Image:
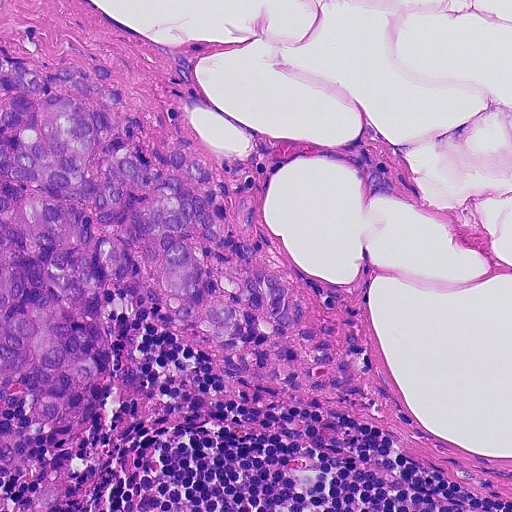
This is a crop of a whole-slide image: an H&E-stained breast-cancer sentinel lymph node section at roughly 20× magnification (the crop spans about 0.23 mm).
Question:
Trace the edge of each tumour region in this crop, as (x, y) pixel points.
Answer:
Metastatic tumour outline, simplified to 18 points and listed clockwise in crop pixels (x, y): (0, 50), (38, 68), (111, 69), (147, 132), (246, 159), (260, 264), (358, 338), (358, 373), (377, 404), (230, 382), (214, 348), (154, 284), (103, 313), (119, 384), (98, 416), (47, 424), (30, 394), (0, 399).
About 30% of the image area is annotated as tumour.